Question: 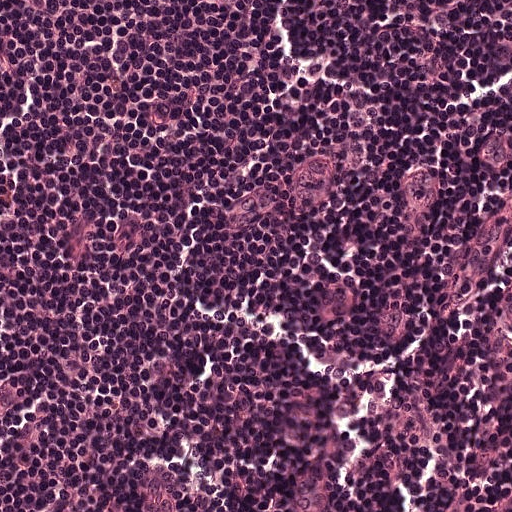
Which magnification is this H&E lymph node field most likely shown at?

Choices:
 (A) about 20×
 (B) about 40×
 (C) about 10×
 (D) about 5×
 (E) about 2.5×

Answer: (A) about 20×
H&E-stained section of a sentinel lymph node (breast cancer), from a whole-slide image, viewed at about 20×: the field is about 0.25 mm across.